H&E-stained section of a sentinel lymph node (breast cancer), from a whole-slide image, viewed at about 2.5×: the field is about 2.0 mm across.
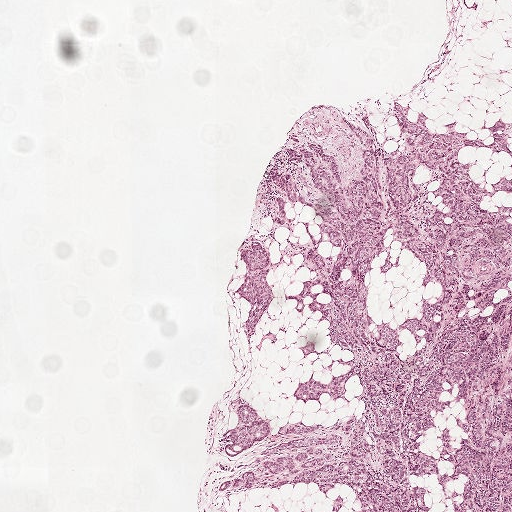
Metastatic tumour is annotated in this field.
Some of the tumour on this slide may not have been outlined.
Metastatic tumour outline, simplified to 20 points and listed clockwise in crop pixels (x, y): (403, 104), (469, 124), (511, 118), (511, 511), (325, 511), (331, 501), (319, 488), (259, 503), (215, 492), (231, 402), (282, 396), (335, 353), (318, 321), (258, 354), (236, 345), (243, 230), (273, 160), (334, 110), (369, 114), (390, 133).
About 40% of the image area is annotated as tumour.